Question: 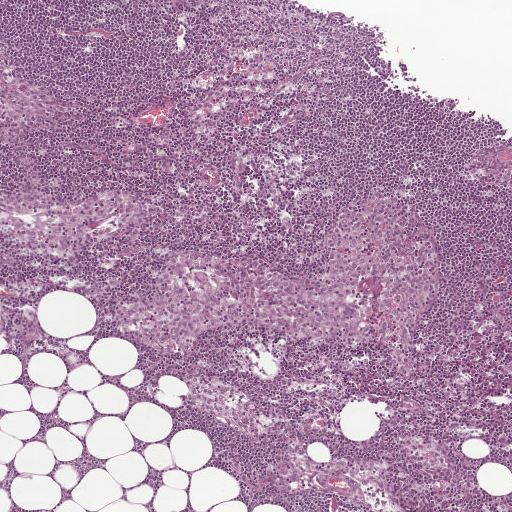
About what magnification does this crop show?

Choices:
 (A) about 2.5×
 (B) about 10×
 (C) about 5×
 (D) about 20×
 (E) about 40×

Answer: (C) about 5×
H&E-stained section of a sentinel lymph node (breast cancer), from a whole-slide image, viewed at about 5×: the field is about 1 mm across.